Image:
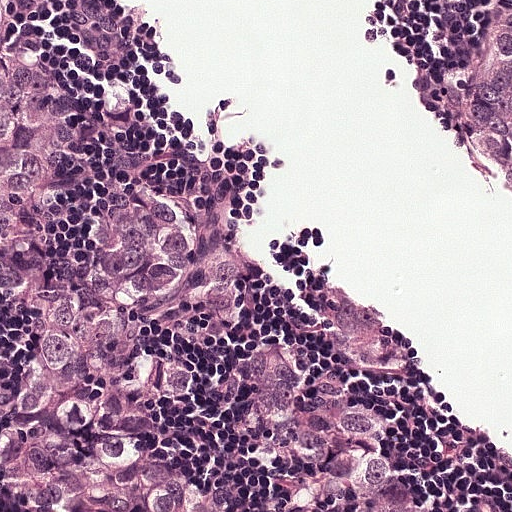
This is a crop of a whole-slide image: an H&E-stained breast-cancer sentinel lymph node section at roughly 20× magnification (the crop spans about 0.25 mm).
Question:
Where is the metastatic tumour in this field?
Answer:
Metastatic tumour outline, simplified to 21 points and listed clockwise in crop pixels (x, y): (0, 0), (108, 0), (136, 52), (100, 84), (102, 96), (211, 172), (289, 268), (393, 320), (407, 354), (393, 416), (458, 511), (256, 511), (226, 398), (210, 374), (188, 371), (168, 390), (168, 414), (218, 462), (228, 511), (33, 511), (0, 492).
About 55% of the image area is annotated as tumour.